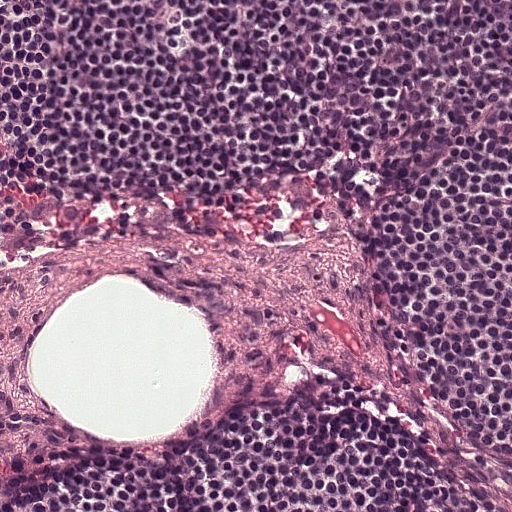
A 0.25-mm field of an H&E-stained sentinel lymph node from a breast-cancer patient (whole-slide image), shown at about 20×.